Image:
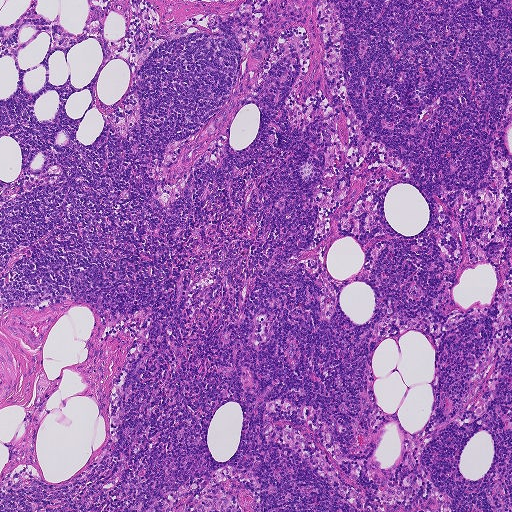
H&E-stained section of a sentinel lymph node (breast cancer), from a whole-slide image, viewed at about 5×: the field is about 0.93 mm across.
Question:
Does this lymph node field contain metastatic tumour?
Answer:
No: no metastatic tumour is outlined anywhere in this field.